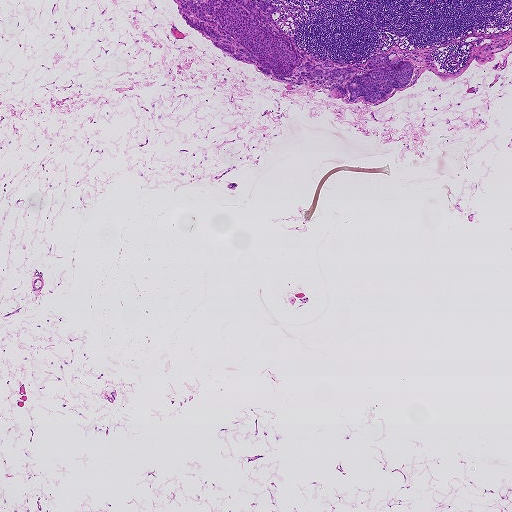
This is a crop of a whole-slide image: an H&E-stained breast-cancer sentinel lymph node section at roughly 2.5× magnification (the crop spans about 1.9 mm).
Metastatic tumour outline, simplified to 23 points and listed clockwise in crop pixels (x, y): (268, 0), (277, 10), (271, 14), (273, 19), (297, 46), (314, 57), (355, 66), (372, 56), (396, 52), (412, 63), (414, 73), (407, 86), (372, 104), (362, 96), (349, 101), (323, 84), (277, 81), (271, 74), (266, 77), (251, 64), (223, 54), (189, 26), (175, 2).
Tumour covers about 5% of the frame.